Question: 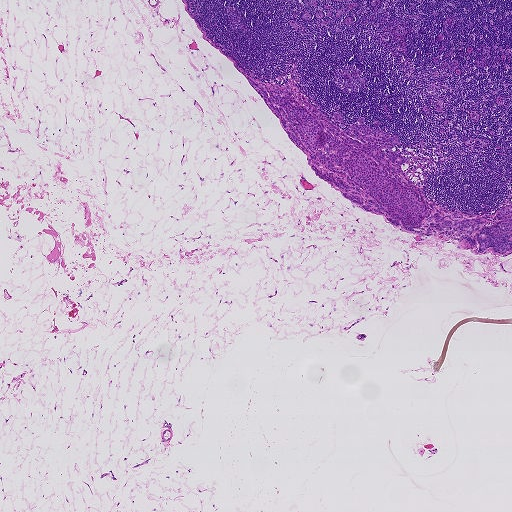
This is a crop of a whole-slide image: an H&E-stained breast-cancer sentinel lymph node section at roughly 2.5× magnification (the crop spans about 1.9 mm).
Estimate the proportion of this field that is metastatic tumour.

Choices:
 (A) about 50% or more
 (B) about 25% to 45%
 (C) about 10% to 20%
 (D) none: no tumour is outlined
 (E) about 5% or less

Answer: (E) about 5% or less
About 5% of the field is tumour.
The outlined metastatic tumour's edge, as a closed clockwise path of 23 points: (234, 64), (252, 78), (292, 85), (333, 123), (341, 130), (362, 116), (374, 128), (379, 120), (375, 128), (401, 141), (394, 145), (406, 161), (402, 170), (443, 208), (484, 217), (511, 205), (511, 252), (506, 255), (491, 247), (478, 252), (452, 235), (395, 228), (318, 178).